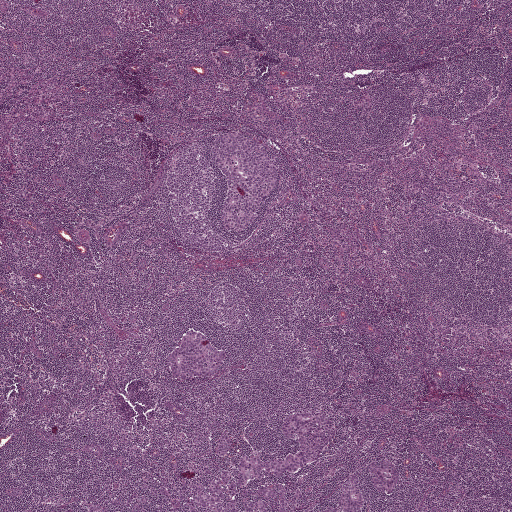
H&E-stained section of a sentinel lymph node (breast cancer), from a whole-slide image, viewed at about 2.5×: the field is about 2.0 mm across.
Five metastatic tumour regions, each outlined as a closed clockwise path in crop pixels (x, y), largest first: region 1: (313, 412), (335, 421), (336, 439), (322, 457), (296, 472), (261, 478), (264, 484), (287, 483), (306, 493), (312, 484), (316, 495), (336, 505), (346, 478), (357, 475), (370, 511), (84, 511), (81, 507), (89, 501), (106, 506), (133, 491), (144, 494), (143, 482), (168, 488), (174, 496), (179, 489), (189, 493), (231, 466), (231, 460), (214, 455), (214, 449), (227, 431), (236, 458), (282, 458), (300, 443), (285, 436), (283, 418); region 2: (225, 132), (242, 133), (257, 140), (269, 152), (276, 166), (279, 182), (274, 192), (263, 203), (256, 219), (244, 230), (228, 231), (224, 228), (222, 212), (226, 180), (211, 158), (211, 147), (216, 137); region 3: (195, 328), (206, 334), (213, 345), (225, 350), (227, 356), (226, 362), (218, 373), (207, 379), (189, 382), (177, 380), (173, 375), (167, 362), (167, 355), (185, 332); region 4: (385, 458), (396, 466), (400, 478), (395, 493), (382, 493), (374, 488), (366, 467), (371, 463), (377, 462); region 5: (432, 503), (438, 506), (442, 509), (443, 511), (418, 511), (423, 510), (427, 505).
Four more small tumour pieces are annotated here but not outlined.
The annotated tumour makes up about 5% of the crop.